This is a crop of a whole-slide image: an H&E-stained breast-cancer sentinel lymph node section at roughly 20× magnification (the crop spans about 0.25 mm).
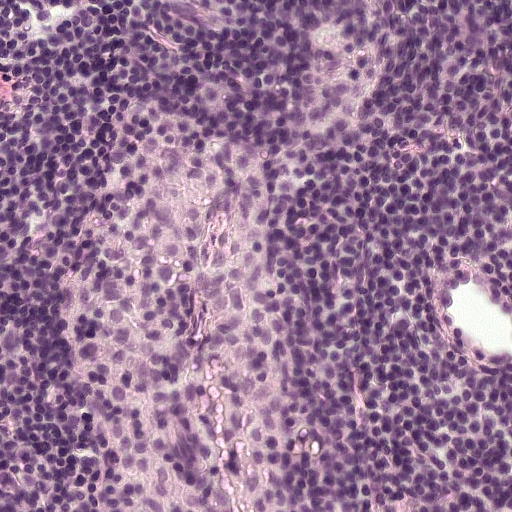
Question: Is any metastatic breast cancer visible in this crop?
Answer: No. No metastatic tumour is outlined in this field.